A 2.0-mm field of an H&E-stained sentinel lymph node from a breast-cancer patient (whole-slide image), shown at about 2.5×.
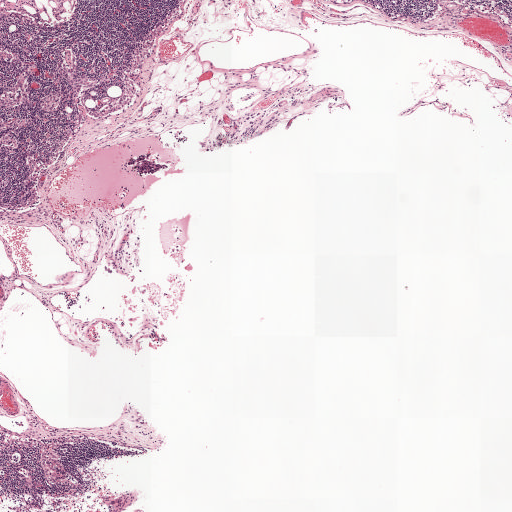
Tumour region outline (a closed clockwise path, crop pixels): (162, 153), (165, 159), (169, 160), (169, 169), (156, 174), (134, 175), (121, 168), (128, 157), (140, 154).
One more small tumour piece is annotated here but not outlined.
The annotated tumour makes up under 5% of the crop.